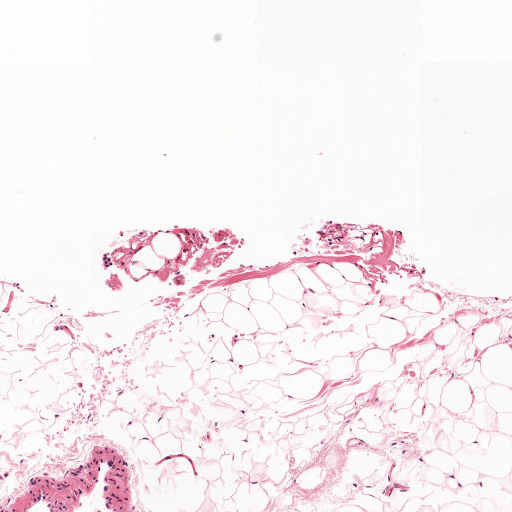
A 1-mm field of an H&E-stained sentinel lymph node from a breast-cancer patient (whole-slide image), shown at about 5×.
Tumour region outline (a closed clockwise path, crop pixels): (105, 252), (110, 255), (114, 265), (110, 271), (106, 271), (101, 266), (102, 255).
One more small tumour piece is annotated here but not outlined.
Tumour covers under 5% of the frame.